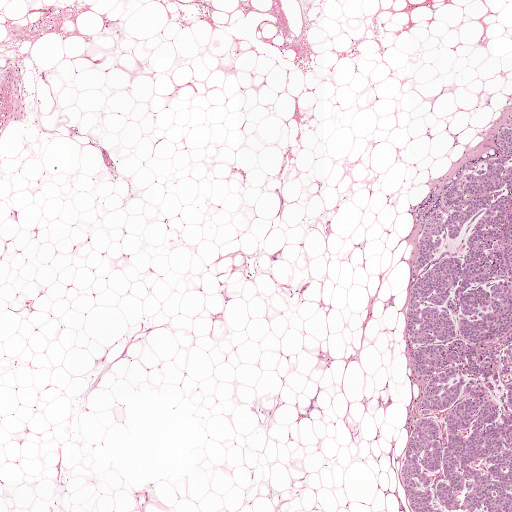
A 2.0-mm field of an H&E-stained sentinel lymph node from a breast-cancer patient (whole-slide image), shown at about 2.5×.
The outlined metastatic tumour's edge, as a closed clockwise path of 10 points: (510, 116), (511, 511), (413, 511), (400, 474), (420, 394), (408, 357), (406, 310), (418, 223), (436, 188), (491, 150).
The annotated tumour makes up about 15% of the crop.